Image:
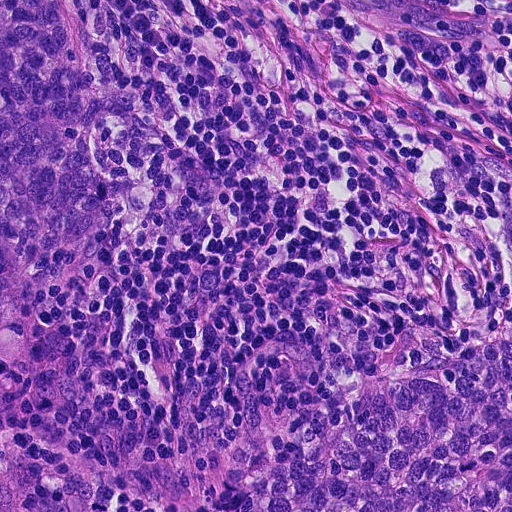
This is a crop of a whole-slide image: an H&E-stained breast-cancer sentinel lymph node section at roughly 20× magnification (the crop spans about 0.23 mm).
Question:
Where is the metastatic tumour in this field? Give each region's outline as (x, y) pixel points.
Answer:
Outlines of two tumour regions, largest first (closed clockwise paths, crop pixels): region 1: (0, 0), (60, 0), (74, 44), (102, 50), (135, 100), (94, 130), (122, 202), (92, 273), (38, 313), (108, 311), (115, 392), (135, 413), (176, 419), (188, 379), (244, 434), (233, 378), (280, 340), (366, 386), (508, 312), (511, 511), (0, 511); region 2: (508, 199), (511, 199), (511, 251), (506, 242), (502, 228), (503, 213).
Tumour covers about 40% of the frame.